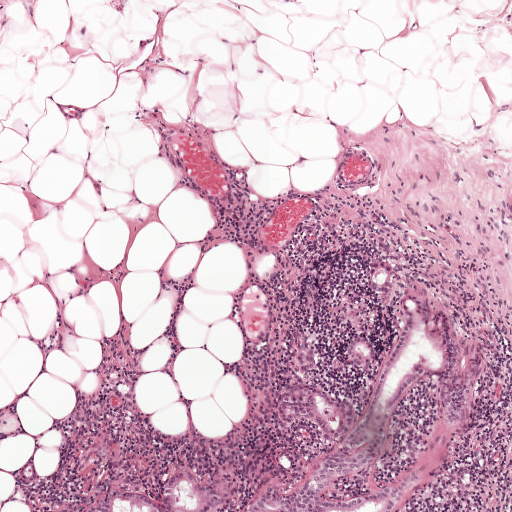
Lymph node section stained with H&E, from a whole-slide image of a breast-cancer sentinel node. Magnification about 5×, about 1 mm across the frame.
Boundaries of three metastatic tumour regions, simplified and listed clockwise, largest first: region 1: (372, 252), (475, 313), (490, 339), (493, 369), (470, 458), (409, 511), (231, 511), (249, 481), (309, 454), (308, 425), (275, 372), (274, 343), (300, 328), (302, 360), (356, 383), (344, 355), (352, 326), (380, 328), (354, 275); region 2: (166, 472), (198, 473), (220, 492), (215, 511), (81, 511), (93, 503), (115, 496), (144, 494); region 3: (28, 461), (36, 461), (39, 471), (37, 483), (26, 483), (17, 477), (20, 467).
Tumour covers about 15% of the frame.